Image:
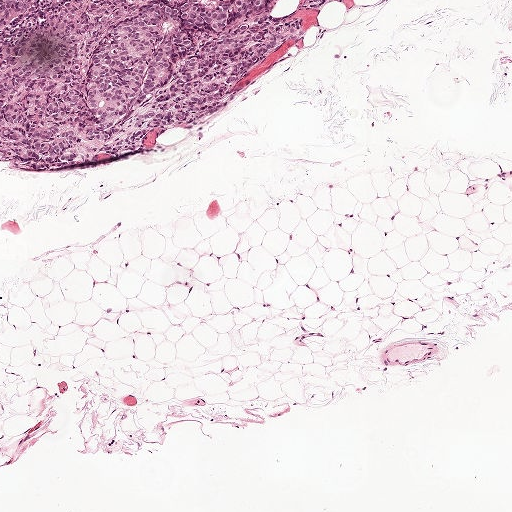
Lymph node section stained with H&E, from a whole-slide image of a breast-cancer sentinel node. Magnification about 5×, about 1 mm across the frame.
Question:
Does this lymph node field contain metastatic tumour?
Answer:
Yes.
Boundaries of two metastatic tumour regions, simplified and listed clockwise, largest first: region 1: (0, 0), (30, 0), (4, 28), (4, 42), (19, 42), (77, 0), (273, 0), (269, 15), (300, 25), (300, 36), (176, 130), (151, 133), (126, 150), (85, 143), (39, 162), (0, 161); region 2: (296, 0), (318, 0), (314, 8), (312, 9), (296, 7).
Tumour covers about 15% of the frame.